A 0.46-mm field of an H&E-stained sentinel lymph node from a breast-cancer patient (whole-slide image), shown at about 10×.
Question: 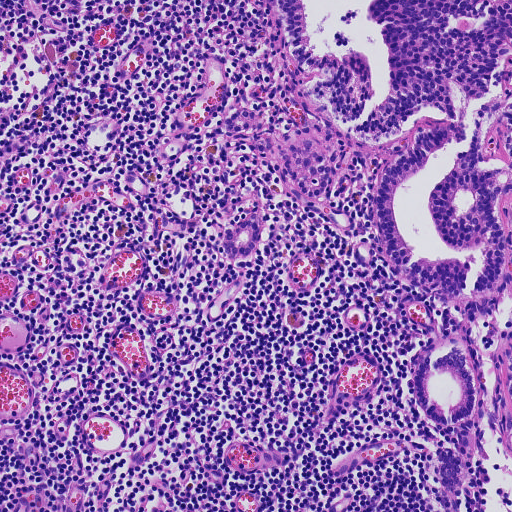
Estimate the proportion of this field that is metastatic tumour.

Choices:
 (A) about 50% or more
 (B) about 25% to 45%
 (C) none: no tumour is outlined
 (D) about 5% or less
 (E) about 10% to 20%

Answer: (B) about 25% to 45%
About 25% of the field is tumour.
Boundaries of seven metastatic tumour regions, simplified and listed clockwise, largest first: region 1: (276, 0), (511, 0), (511, 195), (498, 198), (498, 212), (511, 339), (490, 352), (381, 248), (376, 199), (386, 167), (414, 130), (448, 118), (424, 108), (404, 133), (359, 141), (306, 95), (311, 77), (294, 64); region 2: (457, 333), (478, 382), (479, 401), (468, 459), (467, 478), (460, 496), (449, 498), (442, 488), (434, 451), (438, 444), (455, 452), (458, 429), (432, 424), (419, 409), (413, 391), (412, 372), (417, 354), (428, 341); region 3: (308, 128), (328, 150), (334, 163), (334, 178), (325, 190), (312, 196), (298, 192), (289, 181), (280, 160), (286, 146), (295, 135); region 4: (236, 104), (252, 108), (264, 118), (258, 132), (274, 136), (276, 151), (262, 156), (250, 146), (255, 134), (242, 136), (226, 132), (225, 116); region 5: (256, 212), (261, 229), (261, 242), (254, 254), (235, 260), (223, 252), (221, 237), (231, 226); region 6: (509, 346), (511, 349), (511, 401), (503, 384), (504, 365); region 7: (507, 412), (511, 415), (511, 460), (503, 450).